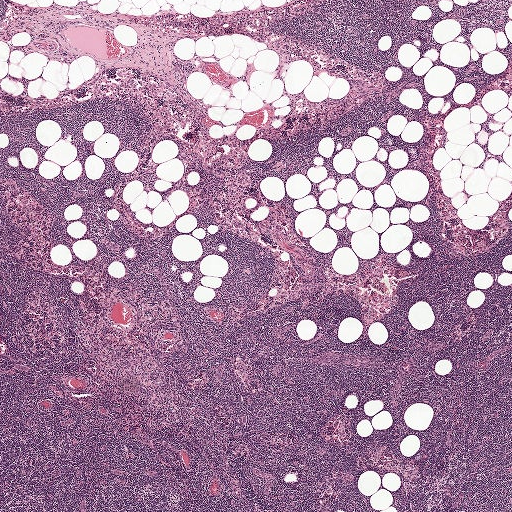
A 2.0-mm field of an H&E-stained sentinel lymph node from a breast-cancer patient (whole-slide image), shown at about 2.5×.